Question: 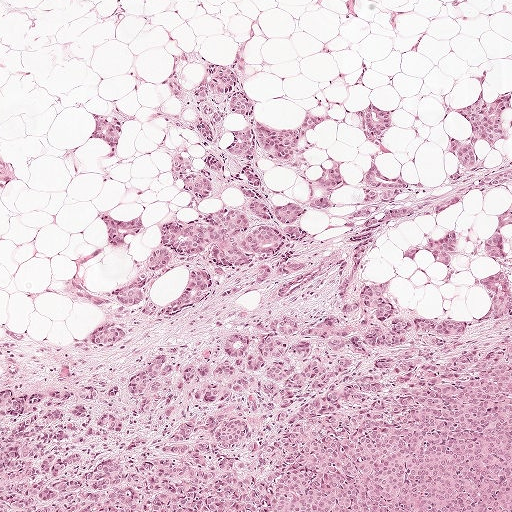
A 1-mm field of an H&E-stained sentinel lymph node from a breast-cancer patient (whole-slide image), shown at about 5×.
Roughly what share of this field is metastatic tumour?

Choices:
 (A) about 5% or less
 (B) about 25% to 45%
 (C) none: no tumour is outlined
 (D) about 50% or more
 (E) about 10% to 20%

Answer: (D) about 50% or more
About 55% of the field is tumour.
Outlines of three tumour regions, largest first (closed clockwise paths, crop pixels): region 1: (218, 57), (256, 122), (323, 113), (309, 169), (339, 157), (342, 185), (257, 160), (272, 201), (335, 199), (301, 213), (318, 237), (361, 199), (369, 102), (392, 110), (373, 162), (427, 196), (452, 106), (511, 91), (472, 145), (511, 160), (510, 314), (466, 280), (493, 257), (442, 282), (402, 255), (452, 231), (486, 253), (503, 185), (359, 262), (463, 319), (452, 352), (511, 336), (511, 511), (0, 511), (0, 388), (93, 376), (160, 222), (243, 198), (172, 179); region 2: (100, 212), (113, 217), (128, 218), (141, 213), (144, 225), (138, 231), (128, 233), (128, 235), (132, 237), (124, 246), (109, 246), (107, 231), (101, 222), (97, 220); region 3: (98, 111), (118, 118), (120, 128), (118, 140), (112, 148), (101, 140), (89, 140), (94, 130), (92, 113).